Question: 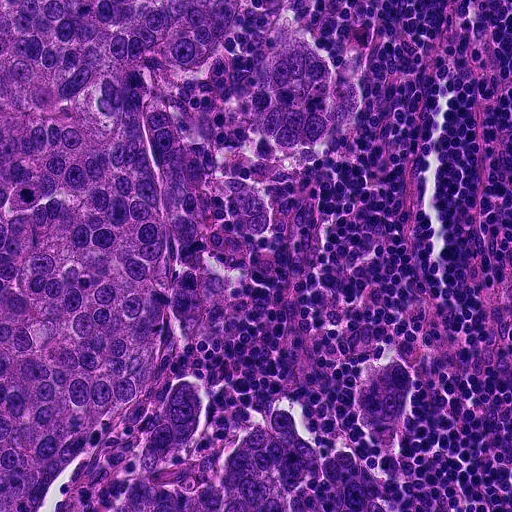
H&E-stained section of a sentinel lymph node (breast cancer), from a whole-slide image, viewed at about 20×: the field is about 0.23 mm across.
About how much of this crop is taken up by metastatic carcinoma?

Choices:
 (A) none: no tumour is outlined
 (B) about 5% or less
 (C) about 10% to 20%
 (D) about 25% to 45%
 (E) about 50% or more

Answer: (E) about 50% or more
About 50% of the field is tumour.
Two metastatic tumour regions, each outlined as a closed clockwise path in crop pixels (x, y), largest first: region 1: (0, 0), (236, 0), (208, 62), (152, 72), (163, 100), (207, 138), (230, 122), (285, 16), (349, 74), (363, 102), (332, 151), (282, 183), (264, 158), (237, 148), (216, 168), (244, 173), (276, 222), (250, 235), (208, 187), (194, 332), (96, 439), (108, 466), (134, 453), (184, 376), (206, 396), (190, 451), (249, 436), (284, 398), (319, 443), (348, 448), (380, 476), (352, 391), (402, 358), (412, 385), (374, 511), (0, 511); region 2: (284, 0), (312, 0), (304, 12).